H&E-stained section of a sentinel lymph node (breast cancer), from a whole-slide image, viewed at about 20×: the field is about 0.23 mm across.
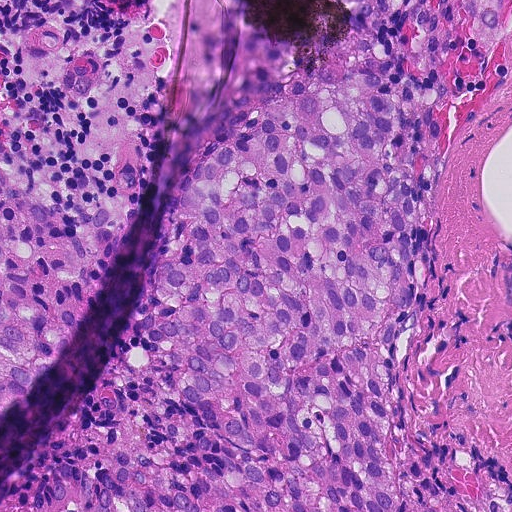
Question: Is any metastatic breast cancer visible in this crop?
Answer: Yes.
Outlines of two tumour regions, largest first (closed clockwise paths, crop pixels): region 1: (296, 0), (394, 0), (374, 41), (410, 196), (408, 312), (378, 361), (403, 511), (0, 511), (144, 338), (172, 274), (174, 210), (210, 157), (290, 78), (300, 52); region 2: (0, 170), (56, 202), (111, 204), (121, 225), (43, 362), (0, 399).
Tumour covers about 50% of the frame.